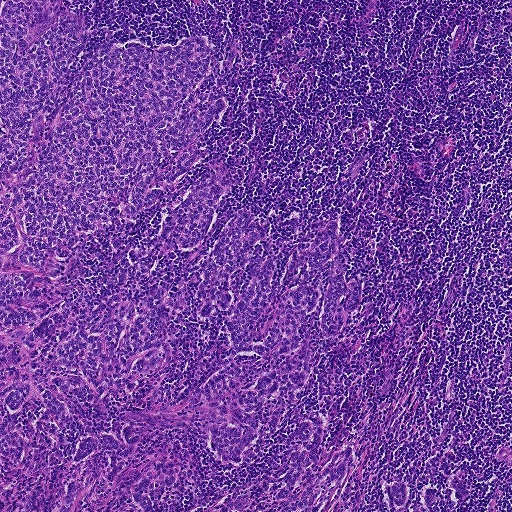
H&E-stained section of a sentinel lymph node (breast cancer), from a whole-slide image, viewed at about 5×: the field is about 0.93 mm across.
Question: Is there metastatic carcinoma in this field?
Answer: Yes.
Outlines of four tumour regions, largest first (closed clockwise paths, crop pixels): region 1: (0, 0), (75, 11), (86, 34), (77, 66), (113, 44), (206, 36), (218, 60), (203, 84), (228, 111), (190, 179), (229, 167), (222, 217), (247, 205), (267, 224), (277, 273), (290, 248), (339, 222), (359, 287), (353, 316), (262, 450), (240, 467), (212, 465), (189, 511), (0, 511); region 2: (319, 411), (331, 416), (326, 445), (354, 443), (361, 454), (355, 479), (353, 511), (197, 511), (273, 470), (291, 451), (278, 447), (296, 425); region 3: (452, 472), (463, 472), (471, 480), (471, 492), (467, 503), (453, 503), (442, 500), (431, 505), (434, 511), (409, 511), (421, 486), (432, 485), (440, 491), (448, 486), (448, 478); region 4: (395, 478), (407, 482), (410, 492), (406, 503), (397, 510), (389, 511), (386, 486).
About 55% of the image area is annotated as tumour.